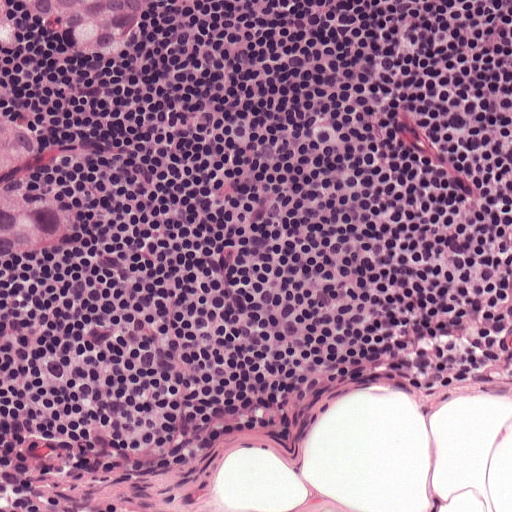
A 0.25-mm field of an H&E-stained sentinel lymph node from a breast-cancer patient (whole-slide image), shown at about 20×.
One metastatic tumour region; its boundary, reduced to 10 corners and listed clockwise: (0, 0), (345, 0), (297, 50), (232, 2), (59, 82), (42, 60), (64, 124), (84, 220), (59, 252), (0, 260).
About 10% of the image area is annotated as tumour.